This is a crop of a whole-slide image: an H&E-stained breast-cancer sentinel lymph node section at roughly 2.5× magnification (the crop spans about 1.9 mm).
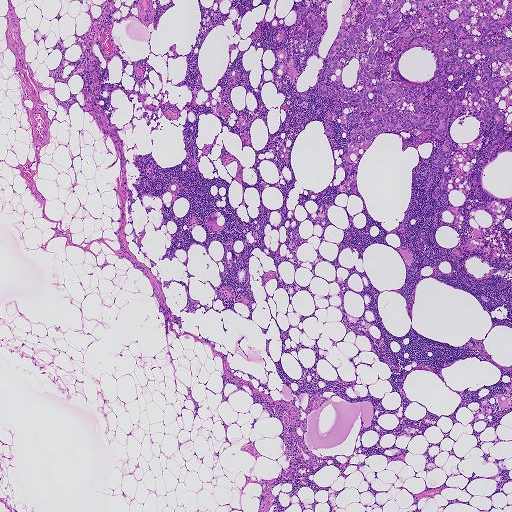
Question: Trace the edge of each tumour region in this crop, as (x, y) pixel points.
Answer: Tumour region outline (a closed clockwise path, crop pixels): (511, 0), (511, 147), (503, 142), (485, 163), (495, 123), (480, 133), (474, 117), (488, 91), (474, 101), (469, 89), (448, 120), (454, 158), (435, 198), (432, 160), (448, 132), (348, 144), (358, 125), (345, 120), (358, 106), (318, 95), (330, 46), (369, 2).
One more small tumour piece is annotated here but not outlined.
Tumour covers about 10% of the frame.